H&E-stained section of a sentinel lymph node (breast cancer), from a whole-slide image, viewed at about 10×: the field is about 0.5 mm across.
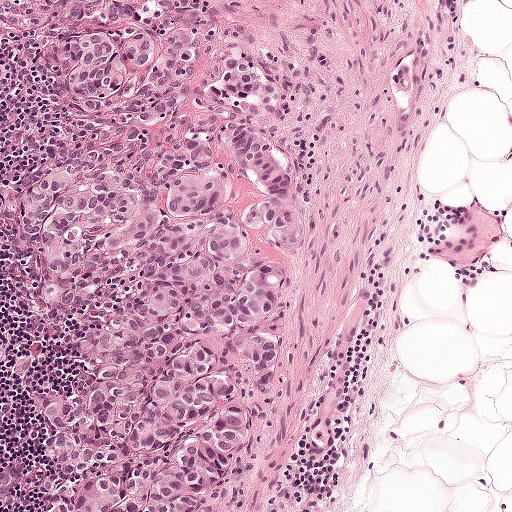
Tumour region outline (a closed clockwise path, crop pixels): (0, 0), (223, 0), (202, 53), (278, 71), (286, 94), (270, 118), (297, 131), (311, 211), (244, 506), (37, 511), (45, 409), (82, 339), (147, 279), (132, 258), (77, 306), (49, 304), (38, 259), (0, 228), (0, 186), (52, 166), (89, 122), (56, 51), (0, 33).
About 45% of this field is tumour.